Image:
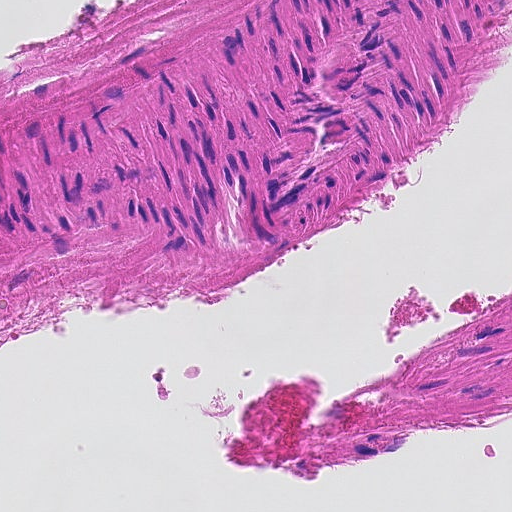
A 0.23-mm field of an H&E-stained sentinel lymph node from a breast-cancer patient (whole-slide image), shown at about 20×.
Question:
Is any metastatic breast cancer visible in this crop?
Answer:
No. No metastatic tumour is outlined in this field.